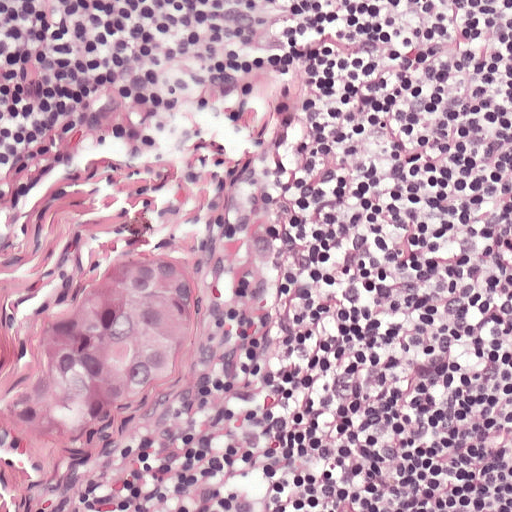
This is a crop of a whole-slide image: an H&E-stained breast-cancer sentinel lymph node section at roughly 20× magnification (the crop spans about 0.25 mm).
Question: Trace the edge of each tumour region in this crop, as (x, y) pixel points.
Answer: Tumour region outline (a closed clockwise path, crop pixels): (164, 250), (190, 262), (199, 306), (197, 358), (162, 399), (86, 440), (45, 440), (4, 407), (18, 368), (44, 339), (55, 312).
About 10% of this field is tumour.